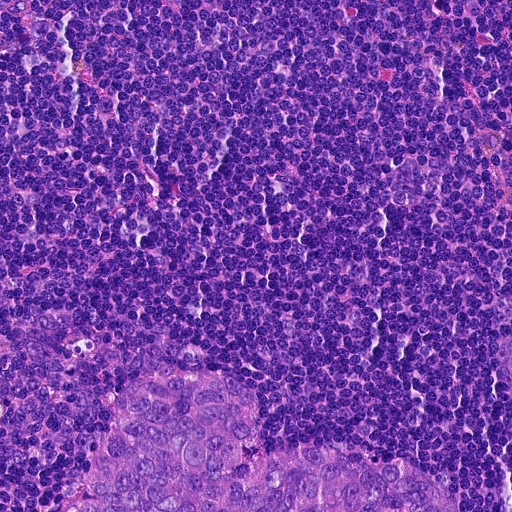
H&E-stained section of a sentinel lymph node (breast cancer), from a whole-slide image, viewed at about 20×: the field is about 0.23 mm across.
Two metastatic tumour regions, each outlined as a closed clockwise path in crop pixels (x, y), largest first: region 1: (200, 366), (248, 386), (258, 410), (258, 456), (282, 444), (368, 443), (418, 465), (461, 496), (469, 511), (46, 511), (97, 462), (126, 388), (146, 374); region 2: (511, 335), (511, 380), (499, 359).
About 15% of the image area is annotated as tumour.